Image:
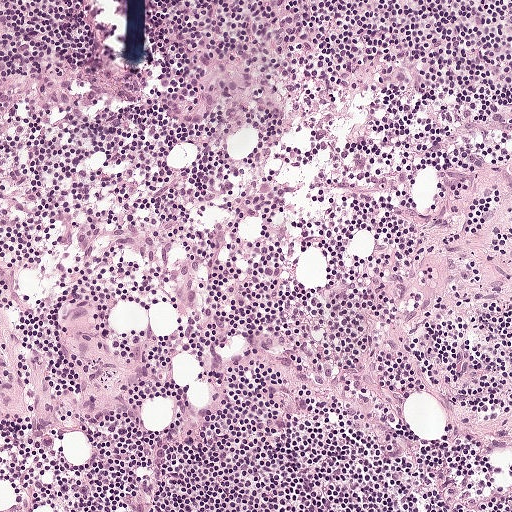
This is a crop of a whole-slide image: an H&E-stained breast-cancer sentinel lymph node section at roughly 10× magnification (the crop spans about 0.5 mm).
Question:
Does this lymph node field contain metastatic tumour?
Answer:
No: no metastatic tumour is outlined anywhere in this field.